Lymph node section stained with H&E, from a whole-slide image of a breast-cancer sentinel node. Magnification about 5×, about 1 mm across the frame.
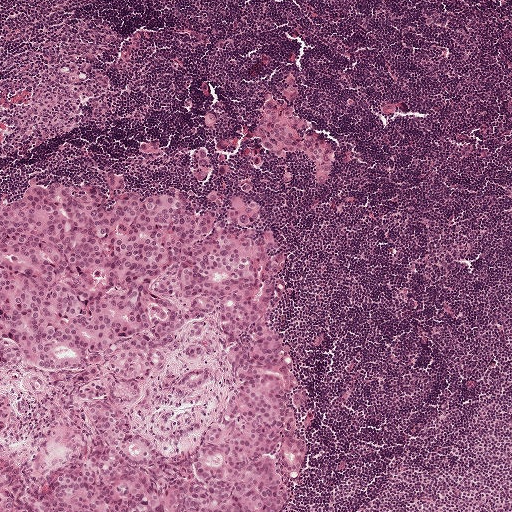
Question: Is any metastatic breast cancer visible in this crop?
Answer: Yes.
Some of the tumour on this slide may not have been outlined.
Boundaries of four metastatic tumour regions, simplified and listed clockwise, largest first: region 1: (108, 174), (147, 194), (175, 188), (193, 214), (207, 209), (212, 190), (238, 210), (261, 203), (252, 233), (272, 231), (285, 266), (271, 318), (308, 402), (296, 418), (307, 459), (283, 511), (0, 511), (0, 202), (60, 181), (110, 193), (113, 211), (120, 200); region 2: (293, 75), (299, 81), (300, 94), (296, 106), (299, 114), (311, 122), (321, 139), (330, 141), (335, 149), (334, 166), (328, 181), (320, 184), (313, 182), (317, 164), (310, 155), (279, 160), (254, 141), (253, 134), (266, 94), (273, 94), (279, 100), (285, 99), (284, 86), (290, 76); region 3: (202, 148), (207, 151), (210, 157), (210, 172), (202, 181), (198, 180), (194, 172), (194, 159), (197, 149); region 4: (142, 142), (152, 144), (157, 149), (160, 148), (160, 154), (149, 155), (143, 153), (138, 148), (138, 146).
About 35% of the image area is annotated as tumour.